H&E-stained section of a sentinel lymph node (breast cancer), from a whole-slide image, viewed at about 5×: the field is about 0.93 mm across.
Image:
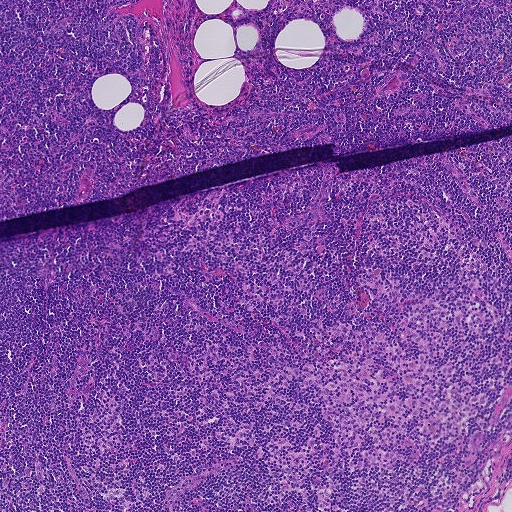
Question:
Does this lymph node field contain metastatic tumour?
Answer:
No: no metastatic tumour is outlined anywhere in this field.